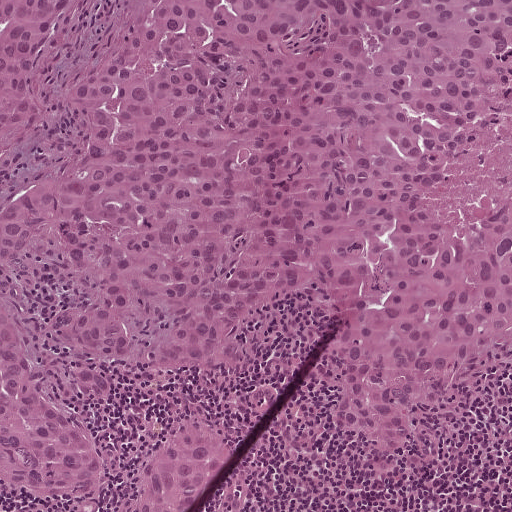
Lymph node section stained with H&E, from a whole-slide image of a breast-cancer sentinel node. Magnification about 10×, about 0.5 mm across the frame.
Outlines of three tumour regions, largest first (closed clockwise paths, crop pixels): region 1: (111, 0), (511, 0), (511, 337), (464, 390), (435, 451), (373, 484), (346, 464), (319, 399), (302, 299), (281, 300), (219, 381), (117, 386), (88, 406), (107, 483), (84, 509), (0, 507), (0, 211), (74, 147), (66, 114); region 2: (0, 0), (97, 0), (62, 50), (24, 145), (0, 169); region 3: (181, 416), (216, 433), (234, 455), (202, 511), (130, 511), (150, 443).
About 80% of the image area is annotated as tumour.